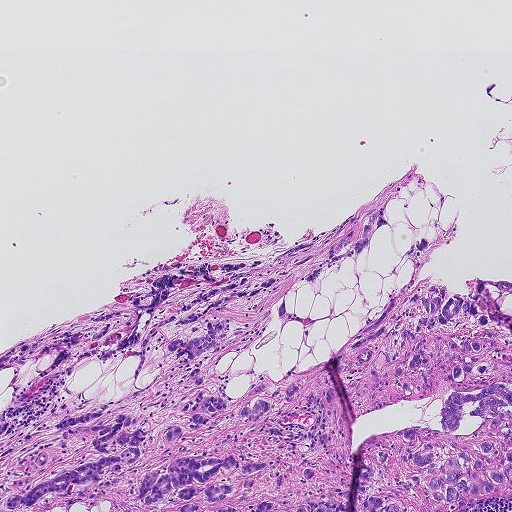
A 0.93-mm field of an H&E-stained sentinel lymph node from a breast-cancer patient (whole-slide image), shown at about 5×.
Metastatic tumour is annotated in this field.
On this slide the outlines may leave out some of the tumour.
Outlines of two tumour regions, largest first (closed clockwise paths, crop pixels): region 1: (383, 206), (362, 254), (288, 290), (314, 324), (278, 318), (284, 292), (214, 375), (230, 370), (237, 398), (314, 367), (410, 280), (412, 240), (441, 238), (418, 283), (511, 281), (511, 498), (0, 511), (0, 354), (163, 263), (277, 256), (358, 208), (355, 239); region 2: (486, 86), (494, 87), (492, 95), (500, 100), (508, 98), (511, 92), (511, 101), (508, 104), (499, 104), (492, 100), (486, 94).
About 40% of the image area is annotated as tumour.